Image:
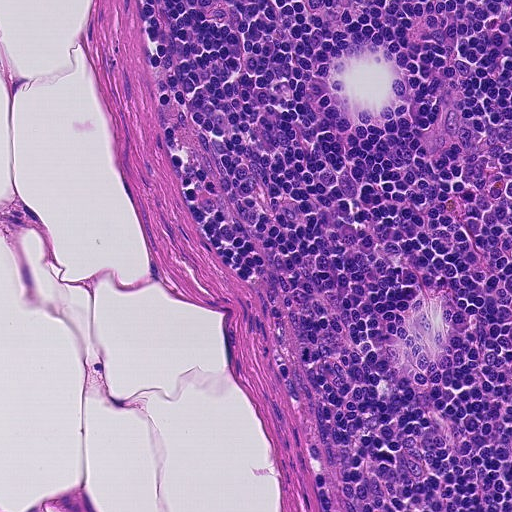
This is a crop of a whole-slide image: an H&E-stained breast-cancer sentinel lymph node section at roughly 20× magnification (the crop spans about 0.23 mm).
Question:
Does this lymph node field contain metastatic tumour?
Answer:
No: no metastatic tumour is outlined anywhere in this field.